Question: 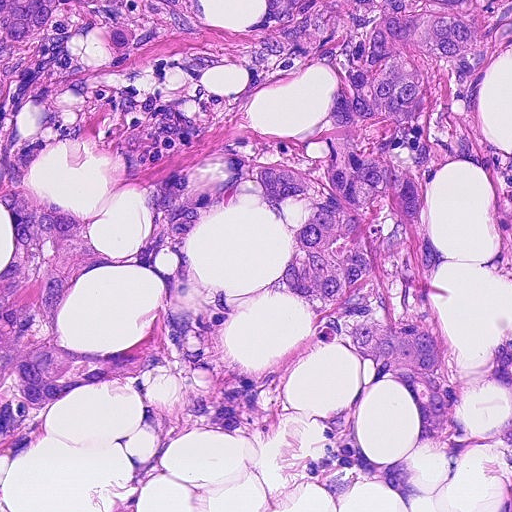
H&E-stained section of a sentinel lymph node (breast cancer), from a whole-slide image, viewed at about 20×: the field is about 0.23 mm across.
Estimate the proportion of this field that is metastatic tumour.

Choices:
 (A) about 5% or less
 (B) about 25% to 45%
 (C) about 50% or more
 (D) about 10% to 20%
 (E) none: no tumour is outlined

Answer: (C) about 50% or more
About 80% of the field is tumour.
The outlined metastatic tumour's edge, as a closed clockwise path of 22 points: (0, 0), (511, 0), (511, 511), (477, 444), (405, 456), (394, 499), (334, 511), (304, 476), (360, 362), (279, 275), (294, 224), (251, 202), (204, 212), (188, 257), (293, 409), (176, 436), (141, 511), (101, 511), (186, 380), (170, 362), (54, 401), (7, 454).